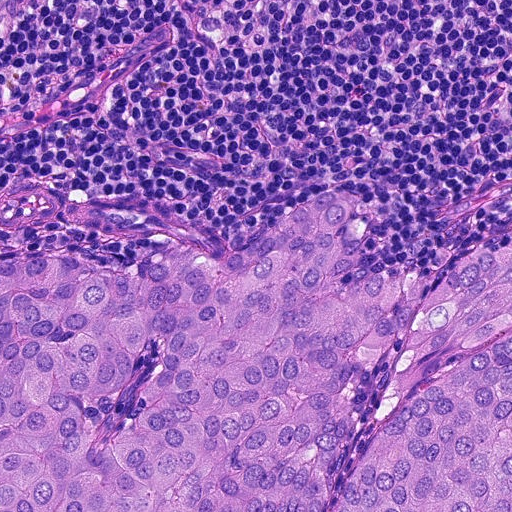
This is a crop of a whole-slide image: an H&E-stained breast-cancer sentinel lymph node section at roughly 20× magnification (the crop spans about 0.23 mm).
Metastatic tumour is annotated in this field.
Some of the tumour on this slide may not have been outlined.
Tumour region outline (a closed clockwise path, crop pixels): (348, 187), (372, 217), (350, 276), (370, 280), (452, 244), (438, 276), (511, 234), (511, 511), (0, 511), (0, 257), (65, 253), (124, 270), (180, 244), (242, 248), (308, 198).
The annotated tumour makes up about 50% of the crop.